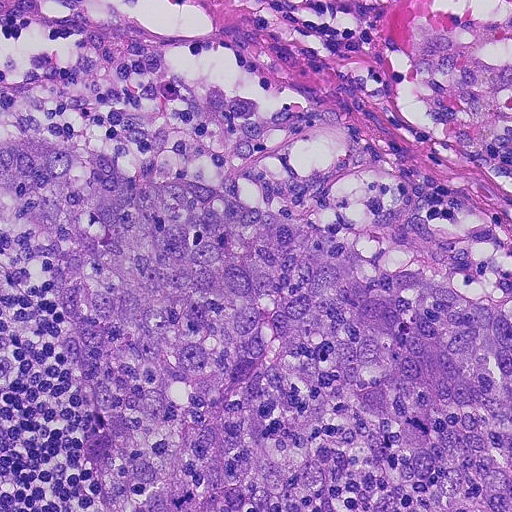
A 0.23-mm field of an H&E-stained sentinel lymph node from a breast-cancer patient (whole-slide image), shown at about 20×.
Metastatic tumour outline, simplified to 12 points and listed clockwise in crop pixels (x, y): (46, 126), (130, 175), (179, 175), (362, 260), (511, 298), (511, 511), (103, 511), (77, 454), (73, 357), (50, 260), (0, 214), (0, 130).
About 50% of this field is tumour.